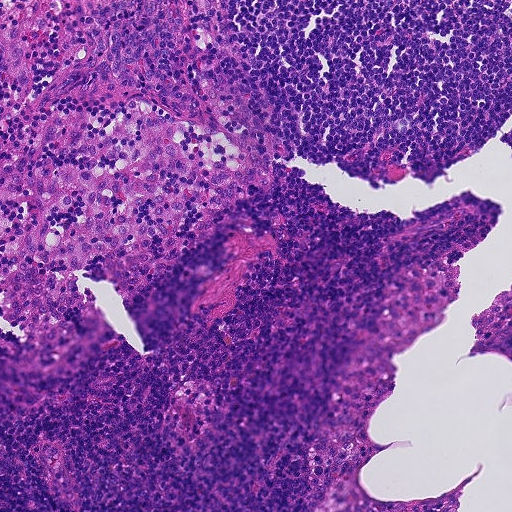
This is a crop of a whole-slide image: an H&E-stained breast-cancer sentinel lymph node section at roughly 10× magnification (the crop spans about 0.46 mm).
Question: Is any metastatic breast cancer visible in this crop?
Answer: No. No metastatic tumour is outlined in this field.